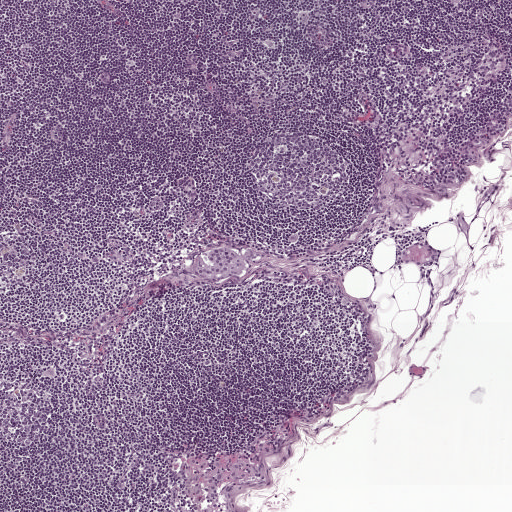
A 1-mm field of an H&E-stained sentinel lymph node from a breast-cancer patient (whole-slide image), shown at about 5×.
Tumour region outline (a closed clockwise path, crop pixels): (218, 248), (236, 250), (251, 248), (265, 253), (266, 257), (245, 271), (242, 277), (227, 278), (214, 284), (181, 273), (181, 270), (200, 254).
Under 5% of this field is tumour.